Image:
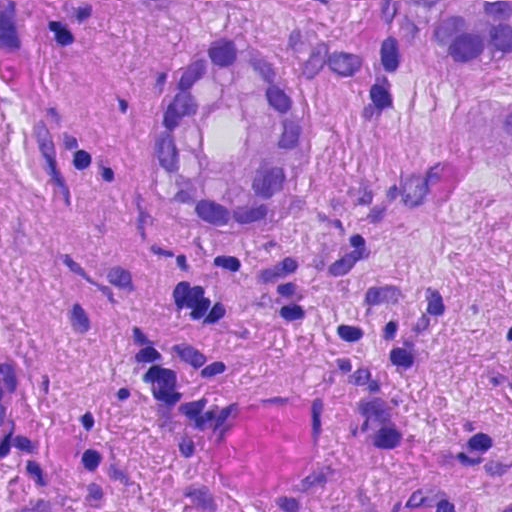
Lymph node section stained with H&E, from a whole-slide image of a breast-cancer sentinel node. Magnification about 40×, about 0.12 mm across the frame.
Question:
Outline the metastatic carcinoma in this image, as closed paths of (x, y) pixel coordinates.
Answer:
Boundaries of four metastatic tumour regions, simplified and listed clockwise, largest first: region 1: (236, 21), (305, 65), (332, 144), (303, 220), (228, 244), (158, 204), (138, 127), (178, 57); region 2: (375, 0), (490, 0), (493, 4), (511, 4), (511, 60), (418, 60); region 3: (481, 88), (511, 91), (511, 174), (440, 158), (427, 100); region 4: (0, 350), (35, 376), (40, 414), (6, 487), (0, 490).
About 20% of this field is tumour.